Question: 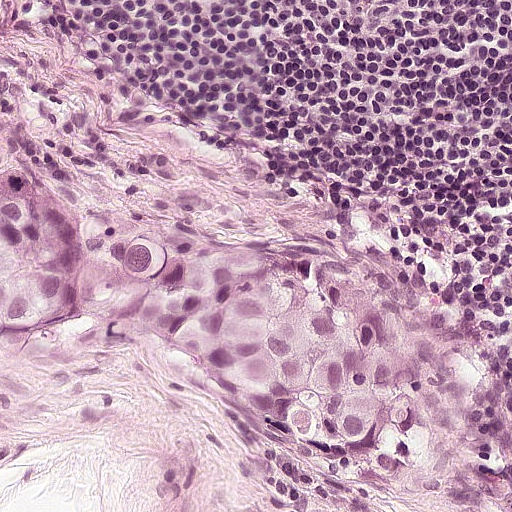
A 0.25-mm field of an H&E-stained sentinel lymph node from a breast-cancer patient (whole-slide image), shown at about 20×.
Roughly what share of this field is metastatic tumour?

Choices:
 (A) about 25% to 45%
 (B) about 10% to 20%
 (C) about 5% or less
 (D) none: no tumour is outlined
 (E) about 50% or more

Answer: (A) about 25% to 45%
About 25% of the field is tumour.
Metastatic tumour outline, simplified to 14 points and listed clockwise in crop pixels (x, y): (0, 79), (51, 167), (96, 212), (301, 270), (422, 354), (436, 380), (433, 432), (418, 464), (370, 493), (348, 493), (304, 468), (235, 388), (84, 362), (4, 322).